Image:
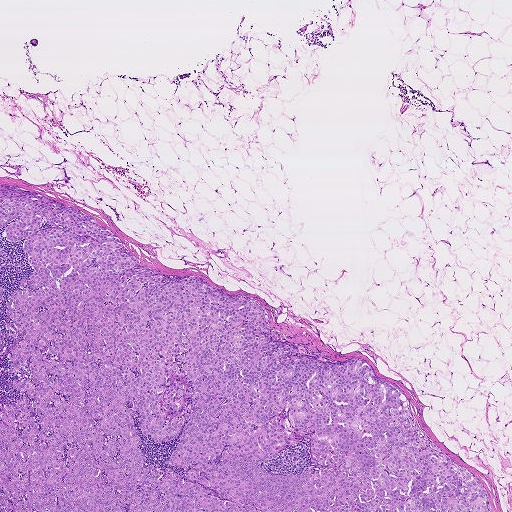
Lymph node section stained with H&E, from a whole-slide image of a breast-cancer sentinel node. Magnification about 2.5×, about 1.9 mm across the frame.
Question:
Which parts of this field are metastatic tumour? Answer with the outline of each region, in pixels.
Answer:
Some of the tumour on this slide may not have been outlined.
Metastatic tumour outline, simplified to 24 points and listed clockwise in crop pixels (x, y): (0, 183), (82, 210), (138, 264), (257, 300), (297, 354), (364, 360), (405, 394), (421, 439), (480, 481), (492, 511), (8, 511), (0, 415), (34, 402), (14, 381), (36, 385), (29, 359), (9, 370), (23, 340), (5, 307), (36, 272), (26, 238), (5, 236), (18, 217), (0, 227).
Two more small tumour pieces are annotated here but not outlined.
The annotated tumour makes up about 35% of the crop.